This is a crop of a whole-slide image: an H&E-stained breast-cancer sentinel lymph node section at roughly 2.5× magnification (the crop spans about 2.0 mm).
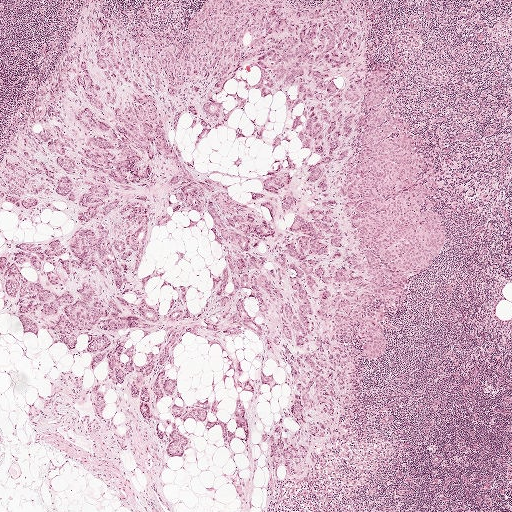
The outlined metastatic tumour's edge, as a closed clockwise path of 19 points: (359, 0), (445, 247), (303, 477), (258, 440), (278, 363), (241, 393), (248, 441), (189, 420), (169, 457), (119, 390), (91, 414), (87, 355), (0, 299), (2, 246), (74, 229), (62, 200), (0, 212), (0, 153), (77, 23).
The outline encloses five non-tumour holes totalling about 15% of the region's area.
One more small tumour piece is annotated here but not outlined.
Tumour covers about 50% of the frame.